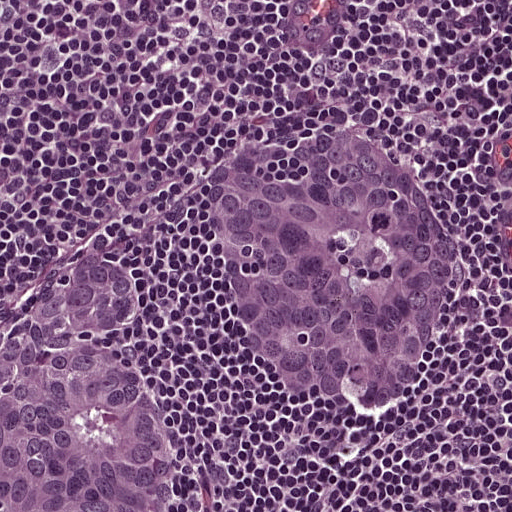
Lymph node section stained with H&E, from a whole-slide image of a breast-cancer sentinel node. Magnification about 20×, about 0.25 mm across the frame.
Outlines of two tumour regions, largest first (closed clockwise paths, crop pixels): region 1: (344, 116), (428, 178), (458, 224), (470, 274), (458, 327), (420, 398), (395, 408), (315, 400), (291, 392), (253, 354), (226, 312), (188, 188), (228, 157), (278, 152), (296, 133); region 2: (75, 256), (122, 256), (140, 282), (154, 375), (222, 511), (0, 511), (0, 360), (32, 276).
About 40% of this field is tumour.